This is a crop of a whole-slide image: an H&E-stained breast-cancer sentinel lymph node section at roughly 20× magnification (the crop spans about 0.25 mm).
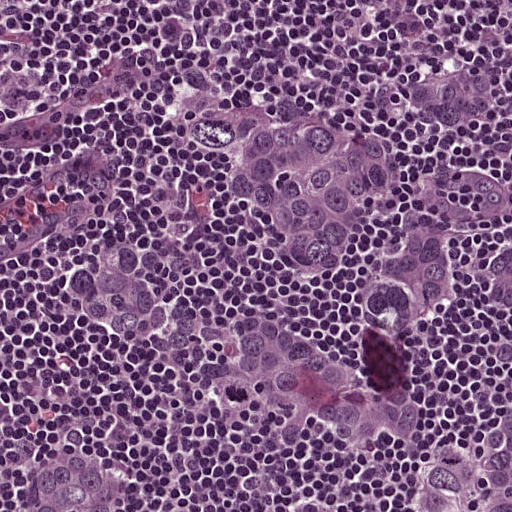
Three metastatic tumour regions, each outlined as a closed clockwise path in crop pixels (x, y), largest first: region 1: (120, 244), (178, 261), (220, 300), (279, 313), (374, 380), (511, 397), (511, 511), (0, 507), (6, 470), (96, 447), (170, 492), (228, 479), (282, 502), (310, 492), (322, 467), (306, 443), (220, 418), (68, 323), (68, 266), (92, 250); region 2: (501, 62), (511, 310), (502, 296), (472, 298), (434, 340), (408, 350), (378, 353), (354, 337), (333, 284), (276, 272), (253, 220), (174, 136), (181, 107), (241, 88), (328, 96), (379, 128), (403, 112), (392, 84), (416, 68); region 3: (511, 329), (511, 377), (508, 372), (481, 362), (503, 344).
The annotated tumour makes up about 50% of the crop.